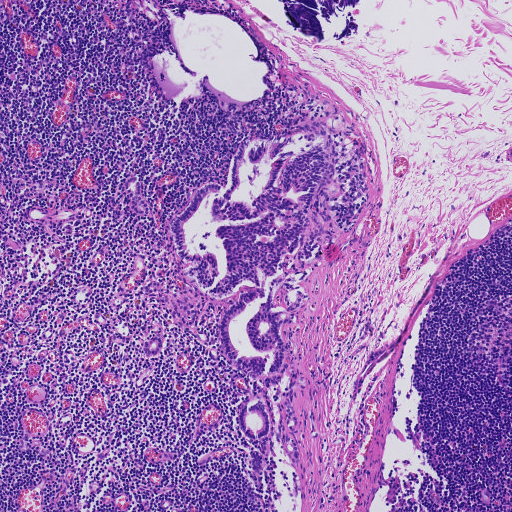
Lymph node section stained with H&E, from a whole-slide image of a breast-cancer sentinel node. Magnification about 5×, about 0.93 mm across the frame.
Eight metastatic tumour regions, each outlined as a closed clockwise path in crop pixels (x, y), largest first: region 1: (330, 109), (327, 126), (342, 190), (334, 206), (337, 236), (297, 284), (309, 298), (296, 322), (281, 326), (291, 388), (277, 403), (223, 351), (225, 310), (256, 286), (244, 281), (234, 293), (212, 298), (185, 274), (170, 226), (199, 188), (207, 182), (225, 189), (246, 138), (280, 136); region 2: (260, 393), (271, 418), (271, 428), (266, 466), (262, 475), (257, 476), (253, 471), (249, 453), (251, 449), (260, 453), (261, 442), (248, 439), (242, 432), (238, 422), (241, 404), (246, 398); region 3: (186, 291), (199, 309), (199, 316), (188, 325), (181, 323), (172, 307), (180, 294); region 4: (137, 177), (141, 183), (140, 191), (149, 203), (151, 211), (145, 215), (137, 215), (132, 210), (129, 196), (124, 190), (123, 182), (129, 178); region 5: (286, 433), (296, 440), (299, 449), (299, 458), (296, 466), (284, 452); region 6: (150, 279), (158, 281), (164, 286), (161, 293), (169, 295), (170, 302), (163, 305), (157, 300), (160, 294), (153, 295), (145, 293), (145, 285); region 7: (160, 333), (162, 342), (162, 348), (159, 354), (150, 357), (144, 353), (143, 346), (148, 340); region 8: (286, 400), (294, 406), (296, 415), (297, 425), (294, 433), (288, 428), (284, 419).
The annotated tumour makes up about 10% of the crop.